Question: 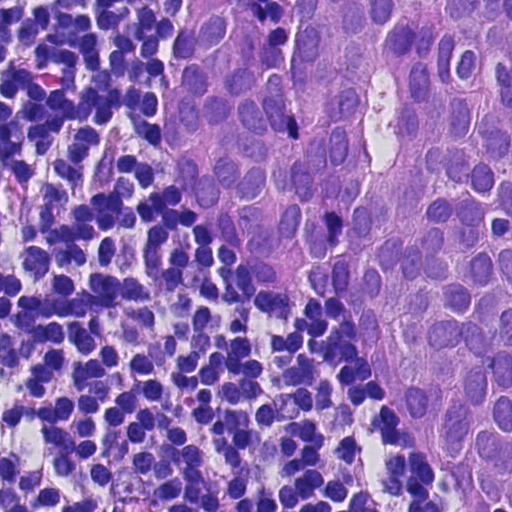
At roughly what magnification is this field shown?

Choices:
 (A) about 10×
 (B) about 2.5×
 (C) about 20×
 (D) about 40×
 (E) about 5×

Answer: (D) about 40×
Lymph node section stained with H&E, from a whole-slide image of a breast-cancer sentinel node. Magnification about 40×, about 0.12 mm across the frame.
One metastatic tumour region; its boundary, reduced to 9 corners and listed clockwise: (170, 0), (511, 0), (511, 511), (459, 511), (342, 310), (274, 296), (224, 257), (188, 203), (158, 147).
Tumour covers about 45% of the frame.